Image:
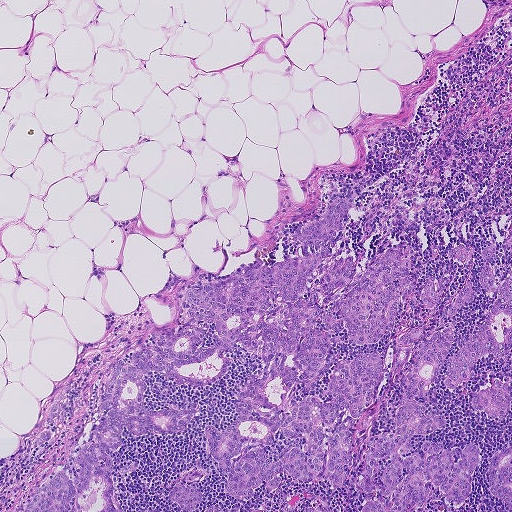
Lymph node section stained with H&E, from a whole-slide image of a breast-cancer sentinel node. Magnification about 5×, about 0.93 mm across the frame.
Question:
Which parts of this field are metastatic tumour? Answer with the outline of each region, in pixels.
Answer:
The eight largest tumour regions' boundaries, simplified and listed clockwise, largest first: region 1: (334, 186), (354, 200), (329, 247), (351, 282), (394, 244), (409, 263), (390, 332), (355, 345), (341, 306), (313, 390), (265, 388), (288, 411), (332, 403), (336, 361), (379, 355), (373, 404), (320, 426), (351, 434), (342, 484), (283, 470), (226, 496), (205, 430), (264, 366), (237, 342), (210, 384), (142, 376), (146, 408), (200, 412), (170, 434), (122, 426), (118, 511), (21, 511), (54, 471), (73, 486), (115, 364), (240, 265), (322, 248), (295, 232); region 2: (454, 322), (453, 340), (437, 379), (428, 396), (414, 399), (445, 416), (447, 424), (431, 433), (413, 435), (410, 453), (401, 455), (402, 459), (422, 453), (424, 442), (439, 442), (445, 448), (474, 443), (479, 446), (480, 458), (468, 499), (452, 506), (428, 482), (435, 496), (433, 502), (411, 510), (361, 511), (362, 506), (394, 493), (383, 496), (377, 490), (366, 493), (357, 485), (357, 479), (368, 446), (393, 429), (403, 390), (399, 379), (418, 348); region 3: (493, 243), (495, 250), (489, 263), (494, 282), (498, 285), (503, 282), (511, 265), (511, 352), (502, 358), (492, 355), (478, 360), (472, 377), (463, 381), (457, 389), (448, 389), (443, 381), (444, 364), (473, 334), (500, 296), (494, 299), (486, 293), (479, 280), (483, 265), (481, 251); region 4: (496, 377), (508, 382), (509, 406), (508, 414), (503, 419), (496, 417), (489, 419), (484, 412), (476, 412), (471, 406), (468, 398), (471, 391), (485, 388); region 5: (511, 446), (511, 509), (492, 494), (488, 489), (488, 484), (488, 468), (491, 458), (498, 450); region 6: (181, 484), (196, 487), (201, 497), (197, 508), (186, 511), (168, 499), (167, 493), (175, 485); region 7: (414, 328), (425, 329), (425, 335), (412, 344), (407, 344), (410, 346), (411, 352), (409, 357), (403, 367), (394, 372), (393, 359), (400, 344), (397, 339), (401, 335); region 8: (469, 277), (474, 298), (472, 302), (458, 309), (452, 317), (447, 317), (444, 313).
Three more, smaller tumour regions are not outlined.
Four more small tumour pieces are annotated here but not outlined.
About 25% of this field is tumour.